Image:
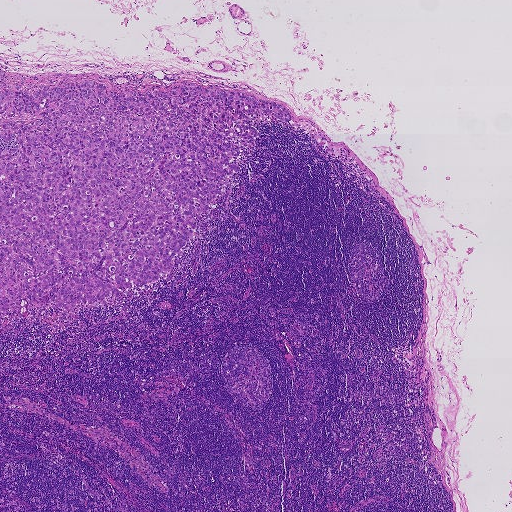
This is a crop of a whole-slide image: an H&E-stained breast-cancer sentinel lymph node section at roughly 2.5× magnification (the crop spans about 1.9 mm).
Question:
Trace the edge of each tumour region in this crop, as (x, y) pixel points.
Answer:
Metastatic tumour outline, simplified to 19 points and listed clockwise in crop pixels (x, y): (85, 79), (142, 93), (184, 81), (280, 104), (289, 122), (250, 115), (257, 136), (230, 162), (238, 171), (195, 219), (201, 225), (169, 271), (103, 307), (56, 308), (58, 287), (0, 323), (0, 91), (17, 84), (33, 96).
About 20% of this field is tumour.